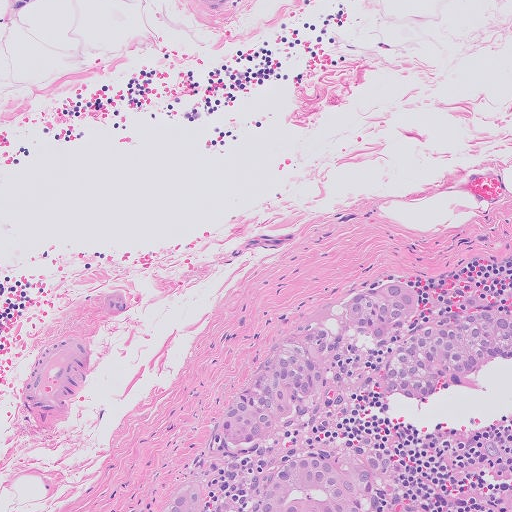
H&E-stained section of a sentinel lymph node (breast cancer), from a whole-slide image, viewed at about 10×: the field is about 0.51 mm across.
Outlines of three tumour regions, largest first (closed clockwise paths, crop pixels): region 1: (403, 277), (420, 295), (419, 310), (428, 321), (442, 319), (461, 298), (476, 296), (488, 306), (511, 307), (511, 364), (485, 369), (415, 400), (384, 398), (372, 372), (384, 344), (342, 387), (264, 441), (222, 441), (221, 413), (257, 363), (300, 320), (372, 280); region 2: (342, 438), (374, 446), (386, 456), (394, 469), (398, 486), (393, 502), (385, 511), (230, 511), (270, 467), (284, 456); region 3: (202, 483), (212, 494), (209, 511), (153, 511), (172, 492), (188, 484).
About 15% of this field is tumour.